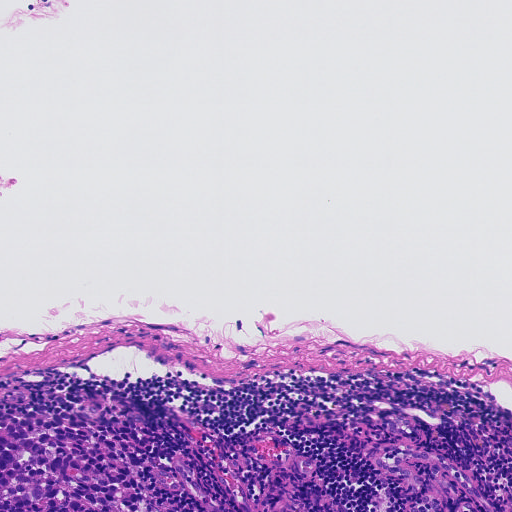
A 0.46-mm field of an H&E-stained sentinel lymph node from a breast-cancer patient (whole-slide image), shown at about 10×.
Question: Where is the metastatic tumour in this field?
Answer: Two metastatic tumour regions, each outlined as a closed clockwise path in crop pixels (x, y), largest first: region 1: (24, 408), (87, 415), (121, 445), (152, 504), (163, 511), (0, 511), (0, 410); region 2: (72, 383), (98, 386), (122, 398), (141, 412), (156, 437), (143, 454), (126, 450), (112, 434), (110, 420), (78, 410), (64, 396).
About 5% of this field is tumour.